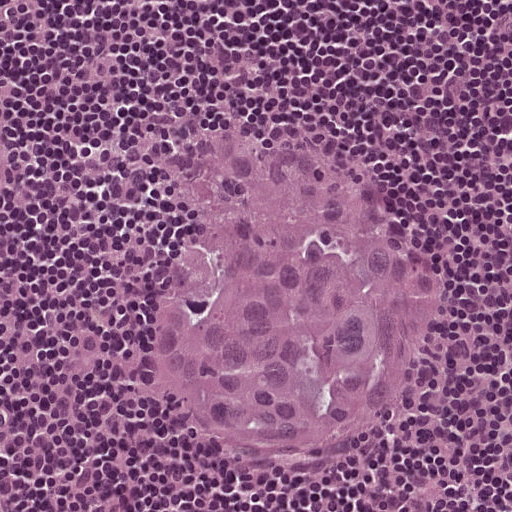
This is a crop of a whole-slide image: an H&E-stained breast-cancer sentinel lymph node section at roughly 20× magnification (the crop spans about 0.25 mm).
Tumour region outline (a closed clockwise path, crop pixels): (222, 133), (315, 133), (363, 152), (398, 193), (442, 282), (444, 383), (420, 425), (334, 473), (285, 479), (236, 474), (192, 449), (143, 361), (142, 311).
About 30% of this field is tumour.